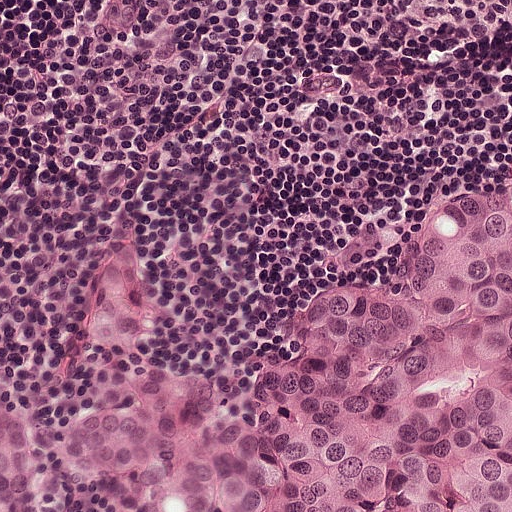
Lymph node section stained with H&E, from a whole-slide image of a breast-cancer sentinel node. Magnification about 20×, about 0.25 mm across the frame.
This field holds annotated metastatic tumour.
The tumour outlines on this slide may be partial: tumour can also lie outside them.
Tumour region outline (a closed clockwise path, crop pixels): (482, 185), (508, 204), (511, 511), (153, 511), (104, 490), (73, 511), (0, 511), (0, 403), (112, 428), (124, 385), (150, 368), (197, 376), (218, 420), (242, 426), (247, 376), (268, 354), (291, 354), (297, 304), (316, 291), (382, 285), (408, 258), (433, 199).
The annotated tumour makes up about 35% of the crop.